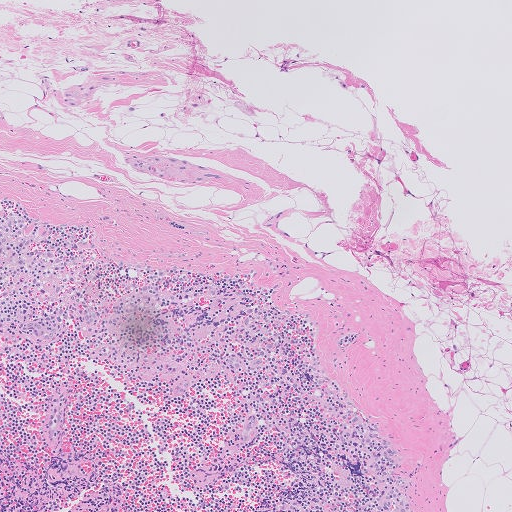
This is a crop of a whole-slide image: an H&E-stained breast-cancer sentinel lymph node section at roughly 5× magnification (the crop spans about 1.0 mm).